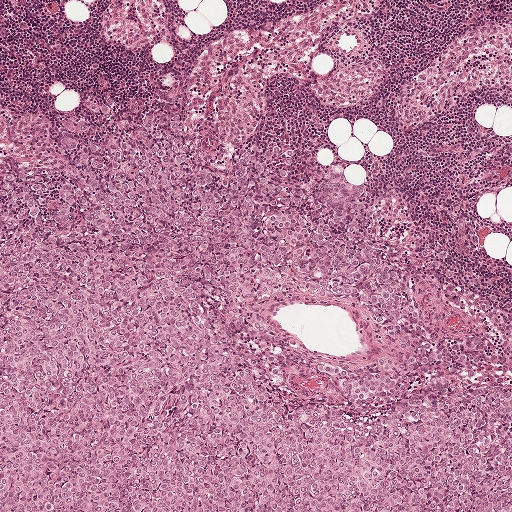
A 1-mm field of an H&E-stained sentinel lymph node from a breast-cancer patient (whole-slide image), shown at about 5×.
Question: Describe where the metastatic carcinoma lies in this crop.
Answer: Tumour region outline (a closed clockwise path, crop pixels): (174, 88), (204, 160), (233, 170), (250, 150), (287, 149), (297, 216), (330, 172), (344, 175), (428, 336), (511, 354), (511, 511), (0, 511), (0, 171), (70, 167), (54, 118), (95, 119), (107, 97), (113, 131), (132, 139), (153, 90).
The outline encloses three non-tumour holes totalling about 5% of the region's area.
About 60% of this field is tumour.